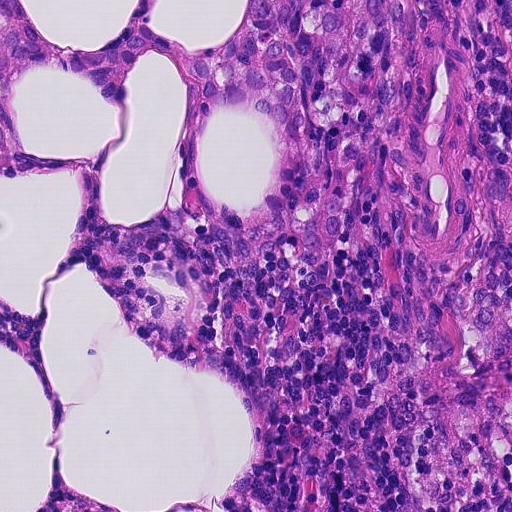
Lymph node section stained with H&E, from a whole-slide image of a breast-cancer sentinel node. Magnification about 20×, about 0.23 mm across the frame.
Boundaries of two metastatic tumour regions, simplified and listed clockwise, largest first: region 1: (0, 0), (404, 0), (411, 8), (416, 75), (400, 116), (358, 172), (348, 240), (333, 255), (311, 256), (292, 244), (268, 208), (282, 145), (268, 127), (228, 110), (194, 140), (170, 56), (150, 50), (132, 65), (128, 108), (50, 68), (9, 80), (22, 156), (0, 176); region 2: (482, 0), (511, 0), (511, 56), (492, 17).
The annotated tumour makes up about 20% of the crop.